Question: 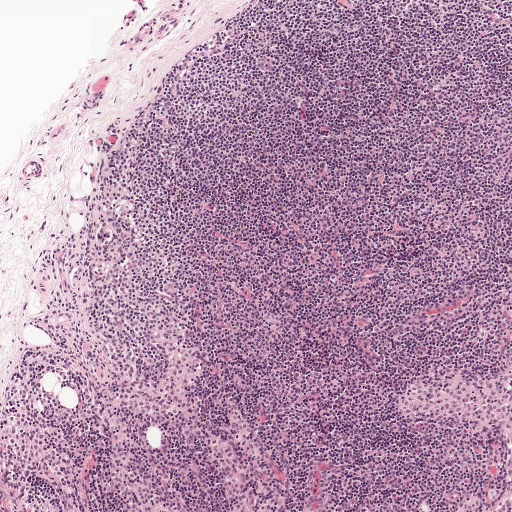
About what magnification does this crop show?

Choices:
 (A) about 2.5×
 (B) about 10×
 (C) about 20×
 (D) about 40×
 (E) about 5×

Answer: (E) about 5×
Lymph node section stained with H&E, from a whole-slide image of a breast-cancer sentinel node. Magnification about 5×, about 1 mm across the frame.
Boundaries of two metastatic tumour regions, simplified and listed clockwise, largest first: region 1: (0, 480), (3, 480), (10, 488), (9, 504), (12, 511), (0, 511); region 2: (105, 221), (110, 225), (112, 234), (111, 242), (106, 245), (101, 245), (98, 242), (98, 228).
The annotated tumour makes up under 5% of the crop.
Question: 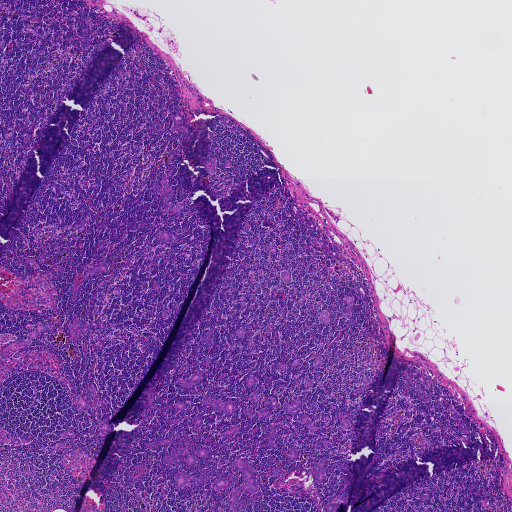
About what magnification does this crop show?

Choices:
 (A) about 5×
 (B) about 40×
 (C) about 10×
 (D) about 2.5×
 (E) about 20×

Answer: (D) about 2.5×
H&E-stained section of a sentinel lymph node (breast cancer), from a whole-slide image, viewed at about 2.5×: the field is about 1.9 mm across.
Outlines of the eight largest metastatic tumour regions, each a closed clockwise path in crop pixels (x, y), largest first: region 1: (242, 458), (252, 462), (249, 466), (256, 478), (258, 488), (258, 490), (253, 492), (246, 490), (240, 495), (236, 509), (234, 511), (231, 510), (228, 504), (228, 499), (236, 489), (245, 484), (243, 473), (233, 468), (232, 466), (235, 461); region 2: (166, 180), (168, 180), (170, 184), (174, 191), (174, 194), (168, 202), (173, 204), (173, 206), (182, 201), (183, 203), (183, 208), (180, 212), (172, 214), (165, 214), (164, 212), (163, 210), (169, 205), (167, 203), (165, 204), (162, 197), (158, 194), (158, 191), (161, 187), (163, 185), (162, 183); region 3: (180, 108), (183, 111), (186, 121), (191, 126), (191, 141), (186, 141), (185, 139), (186, 132), (185, 130), (180, 132), (172, 132), (171, 130), (173, 123), (171, 116), (177, 112); region 4: (204, 397), (210, 397), (212, 402), (218, 400), (223, 402), (231, 400), (236, 402), (236, 405), (233, 415), (223, 413), (221, 411), (216, 411), (210, 406), (205, 403), (203, 400); region 5: (314, 238), (324, 240), (329, 245), (339, 247), (342, 251), (340, 258), (339, 260), (328, 255), (325, 254), (309, 240); region 6: (294, 201), (299, 206), (303, 213), (306, 214), (308, 218), (315, 223), (316, 225), (315, 230), (311, 230), (306, 227), (297, 216), (292, 213), (291, 202); region 7: (407, 367), (422, 372), (429, 380), (429, 385), (427, 386), (413, 377), (410, 377), (407, 381), (403, 375), (405, 372), (405, 368); region 8: (39, 324), (54, 324), (55, 329), (51, 333), (46, 330), (38, 338), (33, 339), (31, 339), (27, 336), (28, 333), (37, 328).
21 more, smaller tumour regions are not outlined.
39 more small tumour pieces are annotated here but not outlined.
About 5% of this field is tumour.
Question: 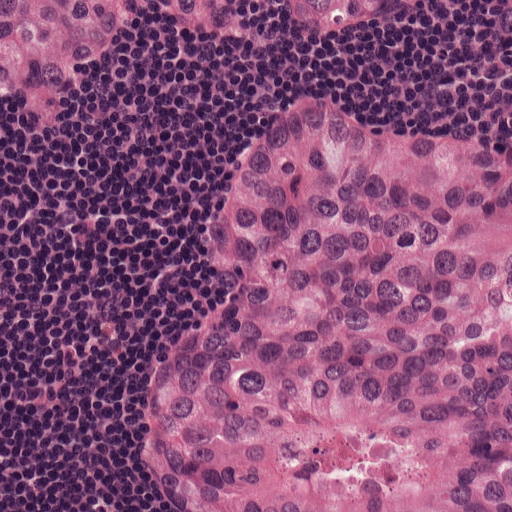
About what magnification does this crop show?

Choices:
 (A) about 40×
 (B) about 10×
 (C) about 5×
 (D) about 2.5×
 (E) about 20×

Answer: (E) about 20×
Lymph node section stained with H&E, from a whole-slide image of a breast-cancer sentinel node. Magnification about 20×, about 0.25 mm across the frame.
Boundaries of four metastatic tumour regions, simplified and listed clockwise, largest first: region 1: (292, 104), (383, 108), (511, 130), (511, 511), (149, 511), (112, 421), (222, 166); region 2: (0, 0), (437, 0), (418, 26), (333, 65), (236, 65), (147, 44), (96, 120), (0, 126); region 3: (0, 127), (11, 180), (0, 273); region 4: (503, 0), (511, 0), (511, 22), (507, 19).
The annotated tumour makes up about 65% of the crop.
Question: 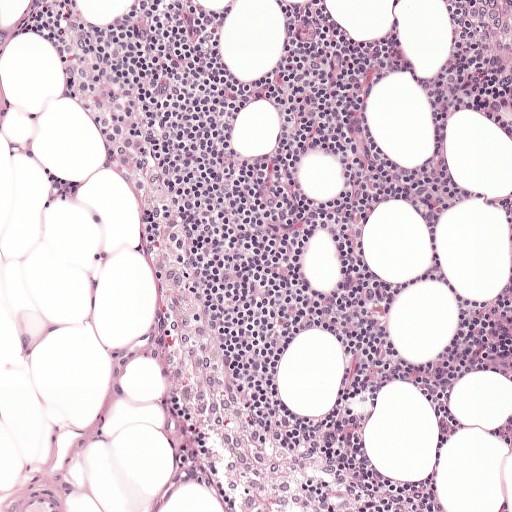
About what magnification does this crop show?

Choices:
 (A) about 2.5×
 (B) about 20×
 (C) about 5×
 (D) about 10×
 (E) about 40×

Answer: (D) about 10×
H&E-stained section of a sentinel lymph node (breast cancer), from a whole-slide image, viewed at about 10×: the field is about 0.5 mm across.